A 2.0-mm field of an H&E-stained sentinel lymph node from a breast-cancer patient (whole-slide image), shown at about 2.5×.
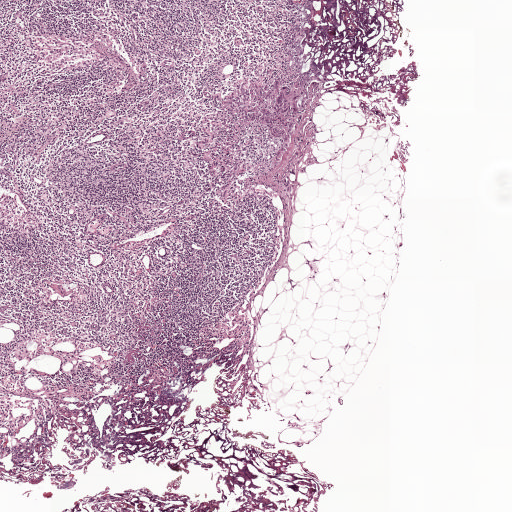
Metastatic tumour outline, simplified to 24 points and listed clockwise in crop pixels (x, y): (278, 73), (307, 89), (307, 104), (284, 158), (276, 163), (280, 141), (256, 122), (241, 131), (236, 152), (248, 168), (242, 176), (242, 195), (235, 199), (224, 202), (219, 200), (227, 171), (225, 167), (214, 171), (203, 162), (195, 149), (201, 118), (220, 111), (210, 97), (254, 74).
About 5% of this field is tumour.